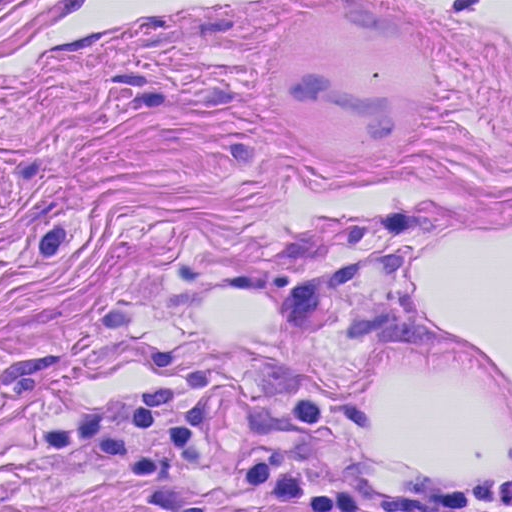
H&E-stained section of a sentinel lymph node (breast cancer), from a whole-slide image, viewed at about 40×: the field is about 0.12 mm across.
Tumour region outline (a closed clockwise path, crop pixels): (345, 0), (403, 17), (440, 52), (440, 117), (414, 166), (348, 182), (282, 166), (255, 110), (248, 69), (269, 13).
Tumour covers about 10% of the frame.